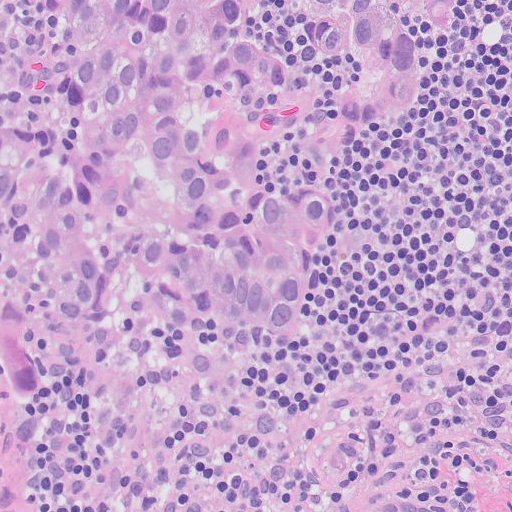
This is a crop of a whole-slide image: an H&E-stained breast-cancer sentinel lymph node section at roughly 20× magnification (the crop spans about 0.26 mm).
The outlined metastatic tumour's edge, as a closed clockwise path of 24 points: (455, 0), (445, 34), (420, 42), (416, 98), (401, 120), (328, 168), (276, 152), (272, 178), (326, 200), (306, 338), (256, 348), (146, 313), (80, 352), (56, 340), (40, 361), (45, 389), (31, 413), (4, 402), (0, 321), (40, 312), (0, 240), (0, 126), (54, 116), (58, 8).
About 45% of this field is tumour.